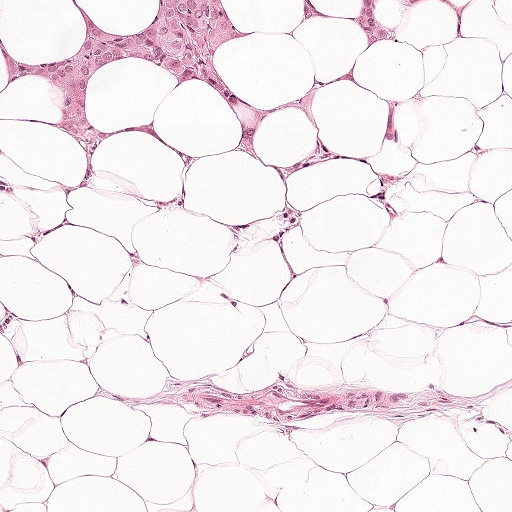
A 0.5-mm field of an H&E-stained sentinel lymph node from a breast-cancer patient (whole-slide image), shown at about 10×.
Boundaries of two metastatic tumour regions, simplified and listed clockwise, largest first: region 1: (227, 0), (249, 32), (215, 52), (211, 63), (255, 114), (260, 153), (253, 158), (225, 141), (222, 104), (206, 83), (170, 82), (163, 60), (135, 54), (84, 78), (88, 117), (106, 127), (156, 123), (160, 142), (182, 144), (192, 156), (184, 160), (142, 132), (112, 132), (102, 138), (87, 175), (80, 141), (52, 121), (58, 98), (49, 75), (6, 83), (0, 37), (31, 61), (58, 60), (85, 32), (81, 8), (113, 34), (146, 35), (156, 1); region 2: (298, 0), (317, 0), (322, 6), (327, 9), (356, 12), (364, 8), (365, 0), (380, 0), (386, 20), (407, 32), (396, 42), (361, 47), (360, 34), (349, 27), (344, 20), (329, 13), (310, 15), (306, 13), (298, 6).
About 5% of the image area is annotated as tumour.